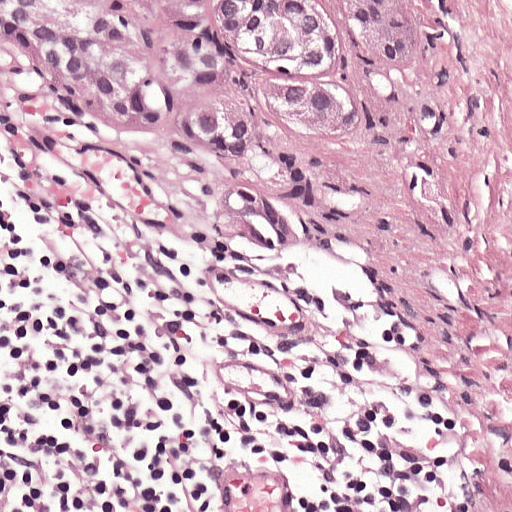
H&E-stained section of a sentinel lymph node (breast cancer), from a whole-slide image, viewed at about 20×: the field is about 0.25 mm across.
Outlines of two tumour regions, largest first (closed clockwise paths, crop pixels): region 1: (0, 0), (325, 0), (365, 107), (312, 130), (244, 140), (218, 168), (184, 142), (188, 102), (136, 128), (18, 118), (0, 110); region 2: (342, 0), (410, 0), (433, 40), (396, 68), (365, 47).
About 20% of the image area is annotated as tumour.